Lymph node section stained with H&E, from a whole-slide image of a breast-cancer sentinel node. Magnification about 2.5×, about 1.9 mm across the frame.
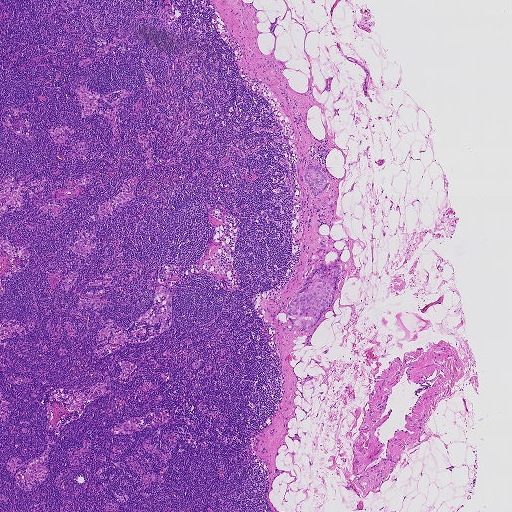
Two metastatic tumour regions, each outlined as a closed clockwise path in crop pixels (x, y), largest first: region 1: (321, 256), (326, 264), (335, 263), (340, 266), (340, 273), (332, 301), (312, 328), (303, 330), (292, 324), (287, 312), (292, 300); region 2: (309, 165), (321, 168), (328, 179), (328, 186), (325, 191), (320, 195), (313, 195), (302, 178), (306, 167).
Under 5% of this field is tumour.